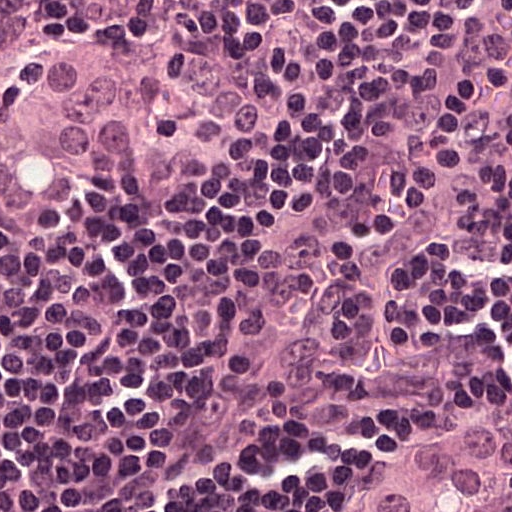
H&E-stained section of a sentinel lymph node (breast cancer), from a whole-slide image, viewed at about 40×: the field is about 0.12 mm across.
Boundaries of two metastatic tumour regions, simplified and listed clockwise, largest first: region 1: (113, 22), (168, 38), (208, 61), (264, 116), (249, 141), (184, 191), (104, 236), (56, 237), (0, 220), (6, 70), (40, 38); region 2: (509, 366), (511, 511), (360, 511), (397, 491), (416, 472), (434, 441), (462, 419), (497, 369).
The annotated tumour makes up about 20% of the crop.